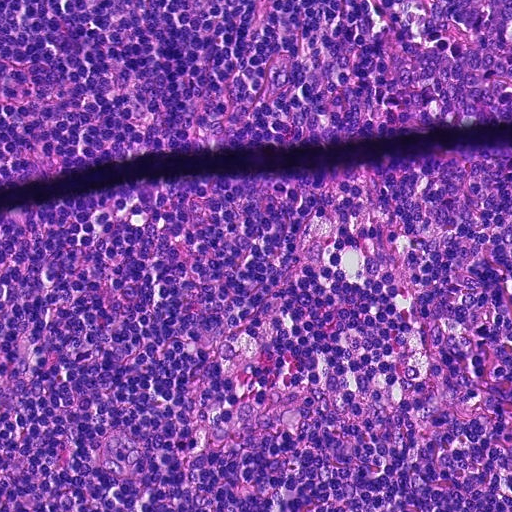
H&E-stained section of a sentinel lymph node (breast cancer), from a whole-slide image, viewed at about 20×: the field is about 0.23 mm across.